Question: 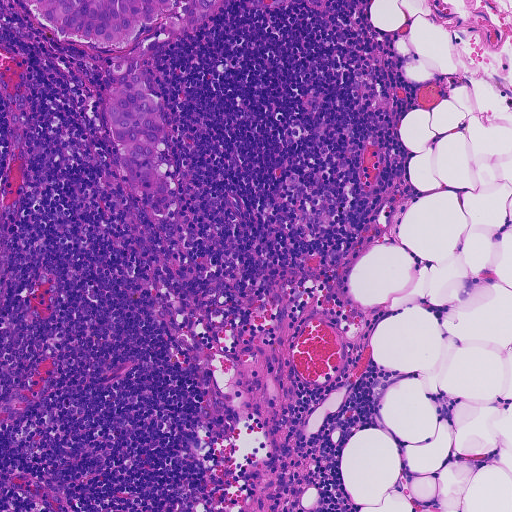
This is a crop of a whole-slide image: an H&E-stained breast-cancer sentinel lymph node section at roughly 10× magnification (the crop spans about 0.46 mm).
Estimate the proportion of this field that is metastatic tumour.

Choices:
 (A) about 25% to 45%
 (B) about 5% or less
 (C) about 10% to 20%
 (D) about 50% or more
 (E) none: no tumour is outlined

Answer: (B) about 5% or less
About 5% of the field is tumour.
Outlines of three tumour regions, largest first (closed clockwise paths, crop pixels): region 1: (136, 72), (146, 80), (159, 102), (164, 126), (150, 162), (156, 173), (168, 178), (169, 190), (166, 194), (154, 195), (131, 186), (112, 140), (112, 131), (106, 120), (105, 107), (108, 95), (122, 74); region 2: (22, 0), (177, 0), (156, 16), (152, 25), (143, 22), (135, 43), (126, 48), (73, 44), (63, 39), (36, 21), (26, 2); region 3: (186, 0), (220, 0), (212, 14), (205, 20), (196, 26), (185, 27), (182, 7).
Question: 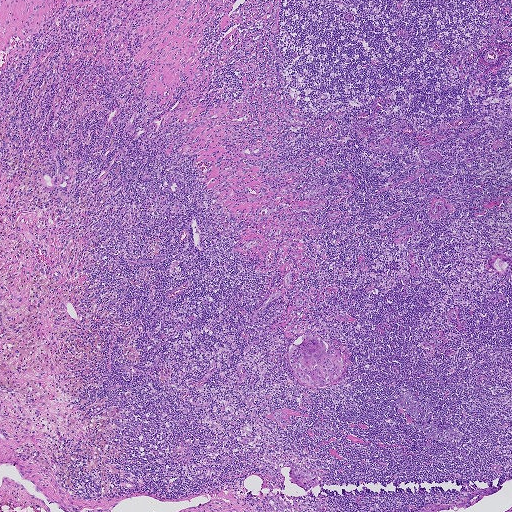
This is a crop of a whole-slide image: an H&E-stained breast-cancer sentinel lymph node section at roughly 2.5× magnification (the crop spans about 1.9 mm).
Estimate the proportion of this field that is metastatic tumour.

Choices:
 (A) about 5% or less
 (B) none: no tumour is outlined
 (C) about 10% to 20%
 (D) about 50% or more
 (E) about 25% to 45%

Answer: (A) about 5% or less
Under 5% of the field is tumour.
Outlines of three tumour regions, largest first (closed clockwise paths, crop pixels): region 1: (308, 334), (320, 336), (327, 346), (336, 348), (341, 352), (345, 364), (343, 376), (334, 385), (328, 387), (302, 384), (297, 379), (287, 355), (288, 348), (296, 339); region 2: (496, 485), (501, 486), (500, 490), (496, 492), (484, 496), (481, 500), (467, 509), (463, 507), (456, 511), (451, 510), (450, 508), (446, 511), (439, 511), (438, 511), (412, 511), (430, 504), (439, 504), (447, 505), (460, 502), (483, 489), (491, 486); region 3: (498, 254), (505, 254), (508, 256), (509, 260), (508, 267), (504, 271), (500, 272), (497, 271), (490, 264), (490, 260), (492, 257).
Question: 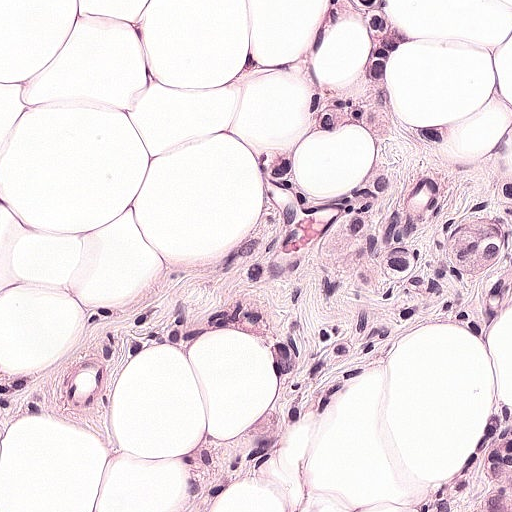
Lymph node section stained with H&E, from a whole-slide image of a breast-cancer sentinel node. Magnification about 20×, about 0.25 mm across the frame.
Estimate the proportion of this field that is metastatic tumour.

Choices:
 (A) about 5% or less
 (B) about 10% to 20%
 (C) about 50% or more
 (D) none: no tumour is outlined
 (E) about 25% to 45%

Answer: (C) about 50% or more
About 55% of the field is tumour.
The outlined metastatic tumour's edge, as a closed clockwise path of 22 points: (293, 0), (397, 0), (398, 96), (432, 120), (511, 93), (511, 511), (128, 511), (184, 458), (262, 428), (266, 369), (238, 338), (134, 367), (84, 430), (50, 415), (0, 417), (0, 312), (24, 352), (43, 352), (84, 330), (141, 265), (219, 238), (298, 89).
Question: 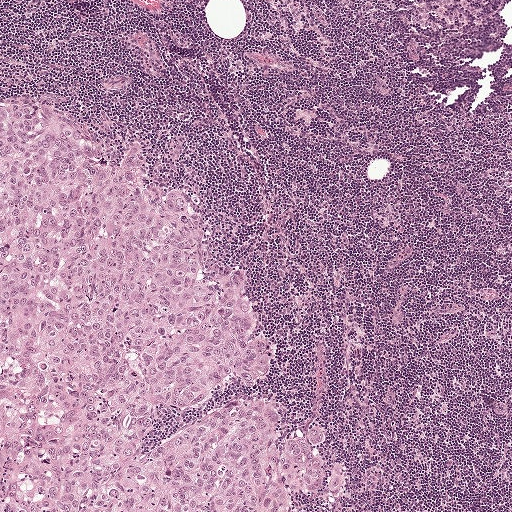
H&E-stained section of a sentinel lymph node (breast cancer), from a whole-slide image, viewed at about 5×: the field is about 1 mm across.
Estimate the proportion of this field that is metastatic tumour.

Choices:
 (A) about 50% or more
 (B) about 5% or less
 (C) none: no tumour is outlined
 (D) about 10% to 20%
 (E) about 25% to 45%

Answer: (E) about 25% to 45%
About 35% of the field is tumour.
One metastatic tumour region; its boundary, reduced to 23 corners and listed clockwise: (3, 102), (57, 114), (116, 167), (137, 140), (148, 184), (188, 193), (203, 266), (242, 275), (246, 334), (271, 343), (270, 369), (163, 410), (143, 454), (271, 398), (277, 450), (319, 430), (319, 480), (334, 465), (342, 484), (339, 496), (296, 493), (288, 511), (0, 511).